H&E-stained section of a sentinel lymph node (breast cancer), from a whole-slide image, viewed at about 10×: the field is about 0.46 mm across.
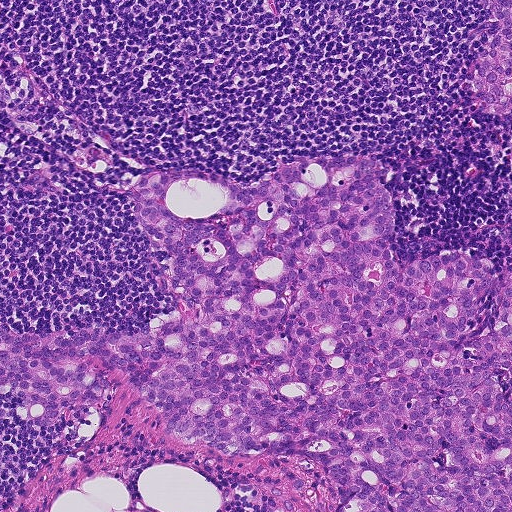
Boundaries of two metastatic tumour regions, simplified and listed clockwise, largest first: region 1: (366, 156), (383, 164), (413, 259), (466, 244), (499, 274), (511, 261), (511, 511), (332, 511), (306, 457), (173, 440), (118, 376), (93, 439), (74, 432), (80, 414), (17, 419), (0, 329), (143, 332), (172, 312), (127, 198), (150, 170), (240, 185); region 2: (477, 0), (511, 0), (511, 118), (490, 120), (473, 114), (464, 98), (465, 78), (471, 60), (480, 41), (496, 22), (482, 9).
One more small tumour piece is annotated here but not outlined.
Tumour covers about 45% of the frame.